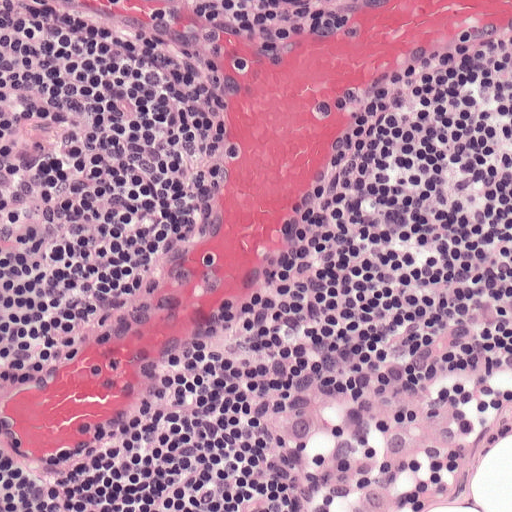
H&E-stained section of a sentinel lymph node (breast cancer), from a whole-slide image, viewed at about 20×: the field is about 0.25 mm across.